Question: 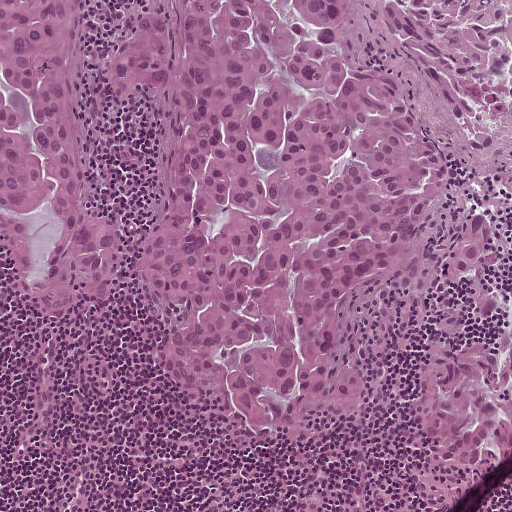
About what magnification does this crop show?

Choices:
 (A) about 10×
 (B) about 2.5×
 (C) about 40×
 (D) about 5×
 (E) about 20×

Answer: (A) about 10×
This is a crop of a whole-slide image: an H&E-stained breast-cancer sentinel lymph node section at roughly 10× magnification (the crop spans about 0.5 mm).
Three metastatic tumour regions, each outlined as a closed clockwise path in crop pixels (x, y), largest first: region 1: (158, 0), (511, 0), (511, 155), (448, 193), (419, 245), (350, 301), (349, 342), (373, 397), (329, 437), (269, 447), (240, 436), (149, 360), (137, 272), (149, 123), (138, 97), (109, 92), (98, 64), (128, 12); region 2: (0, 0), (80, 0), (70, 100), (82, 188), (93, 205), (110, 210), (121, 238), (116, 296), (54, 312), (24, 312), (12, 302), (3, 274); region 3: (468, 212), (484, 213), (502, 236), (505, 296), (470, 343), (511, 330), (511, 471), (466, 474), (438, 466), (419, 443), (426, 355), (446, 296), (441, 267).
Tumour covers about 65% of the frame.